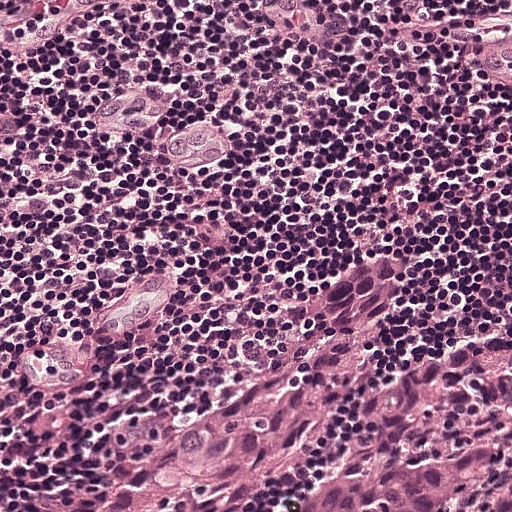
A 0.25-mm field of an H&E-stained sentinel lymph node from a breast-cancer patient (whole-slide image), shown at about 20×.
Tumour region outline (a closed clockwise path, crop pixels): (371, 260), (394, 276), (371, 338), (382, 364), (460, 346), (511, 299), (511, 511), (88, 511), (162, 426), (291, 337), (298, 287), (349, 262).
About 25% of this field is tumour.